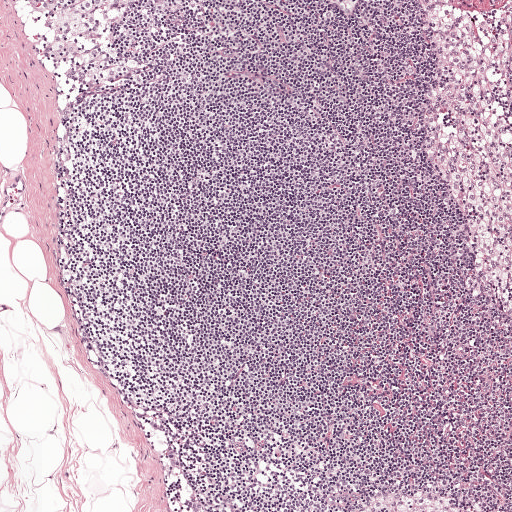
H&E-stained section of a sentinel lymph node (breast cancer), from a whole-slide image, viewed at about 5×: the field is about 1 mm across.